H&E-stained section of a sentinel lymph node (breast cancer), from a whole-slide image, viewed at about 10×: the field is about 0.5 mm across.
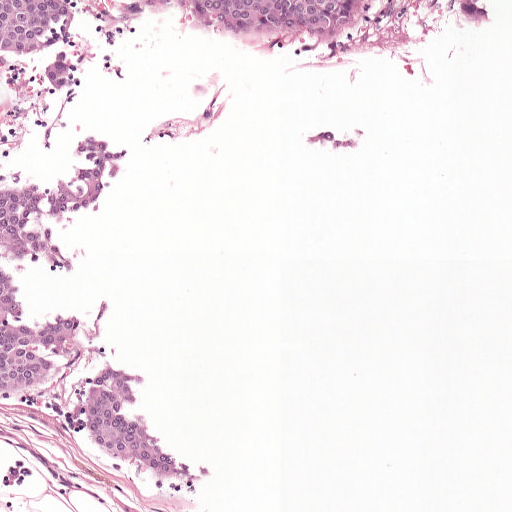
Two metastatic tumour regions, each outlined as a closed clockwise path in crop pixels (x, y), largest first: region 1: (0, 0), (511, 0), (511, 30), (445, 21), (423, 43), (330, 60), (256, 55), (228, 39), (168, 31), (174, 16), (142, 18), (141, 30), (112, 49), (126, 82), (95, 64), (69, 129), (55, 132), (55, 150), (44, 152), (39, 132), (5, 168), (48, 184), (56, 172), (68, 178), (80, 131), (134, 152), (73, 238), (87, 262), (82, 276), (26, 280), (43, 310), (109, 290), (150, 408), (192, 456), (191, 486), (157, 482), (97, 451), (71, 431), (65, 400), (4, 397); region 2: (316, 121), (366, 130), (359, 148), (332, 154), (299, 143).
About 25% of the image area is annotated as tumour.